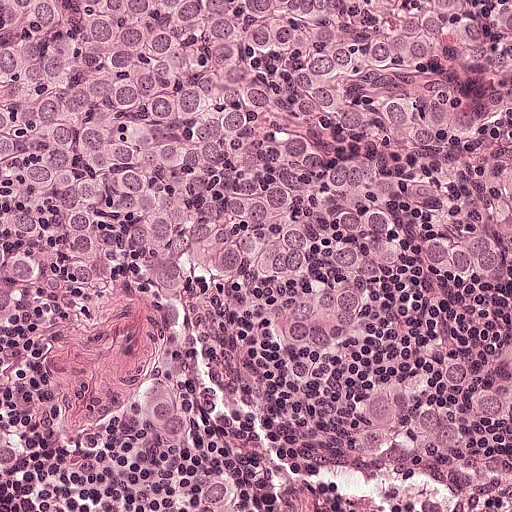
Lymph node section stained with H&E, from a whole-slide image of a breast-cancer sentinel node. Magnification about 20×, about 0.25 mm across the frame.
Two metastatic tumour regions, each outlined as a closed clockwise path in crop pixels (x, y), largest first: region 1: (0, 0), (511, 0), (511, 56), (387, 82), (356, 106), (511, 96), (511, 428), (448, 456), (400, 452), (359, 430), (359, 393), (498, 348), (496, 307), (438, 279), (357, 300), (329, 359), (314, 364), (246, 342), (223, 301), (176, 310), (100, 288), (78, 314), (36, 305), (1, 498); region 2: (137, 374), (160, 378), (176, 388), (188, 418), (188, 430), (179, 446), (179, 454), (195, 471), (226, 480), (226, 484), (237, 488), (241, 493), (238, 511), (182, 511), (173, 474), (122, 434), (124, 414).
The annotated tumour makes up about 65% of the crop.